Question: 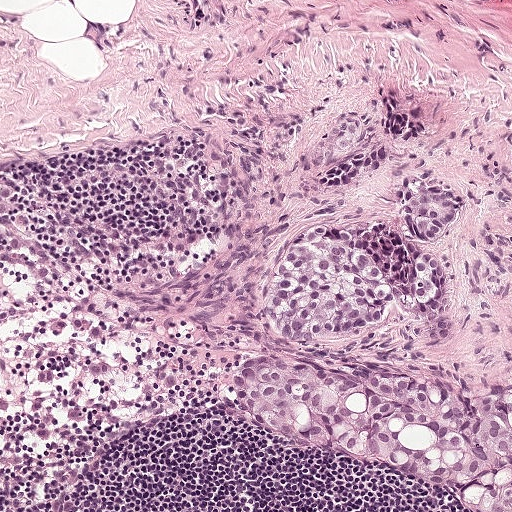
This is a crop of a whole-slide image: an H&E-stained breast-cancer sentinel lymph node section at roughly 10× magnification (the crop spans about 0.5 mm).
Roughly what share of this field is metastatic tumour?

Choices:
 (A) none: no tumour is outlined
 (B) about 5% or less
 (C) about 50% or more
 (D) about 25% to 45%
 (E) about 10% to 20%

Answer: (E) about 10% to 20%
About 15% of the field is tumour.
Four metastatic tumour regions, each outlined as a closed clockwise path in crop pixels (x, y), largest first: region 1: (258, 358), (344, 363), (491, 400), (511, 423), (511, 511), (475, 511), (450, 490), (413, 473), (360, 465), (269, 429), (241, 407), (236, 385); region 2: (321, 224), (352, 232), (359, 249), (377, 262), (395, 288), (415, 278), (409, 245), (413, 242), (428, 249), (456, 277), (454, 305), (440, 314), (418, 314), (388, 304), (388, 318), (380, 328), (329, 342), (301, 342), (269, 332), (266, 306), (276, 274); region 3: (423, 174), (428, 174), (436, 179), (444, 192), (456, 198), (459, 210), (459, 227), (442, 237), (422, 239), (415, 237), (407, 224), (410, 178); region 4: (352, 118), (368, 128), (370, 132), (370, 141), (368, 146), (362, 149), (337, 152), (332, 143), (331, 137), (338, 128).